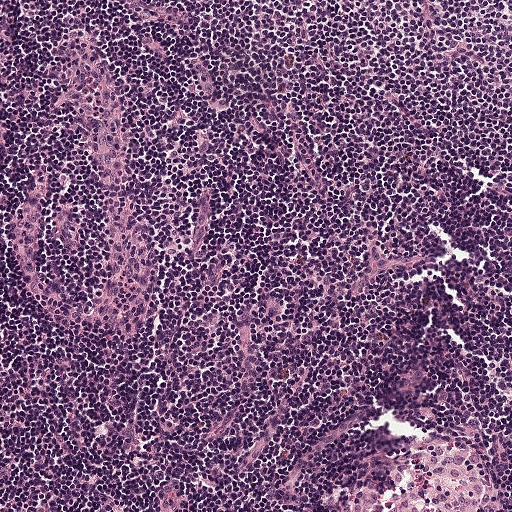
This is a crop of a whole-slide image: an H&E-stained breast-cancer sentinel lymph node section at roughly 10× magnification (the crop spans about 0.5 mm).
Question: Is any metastatic breast cancer visible in this crop?
Answer: No. No metastatic tumour is outlined in this field.